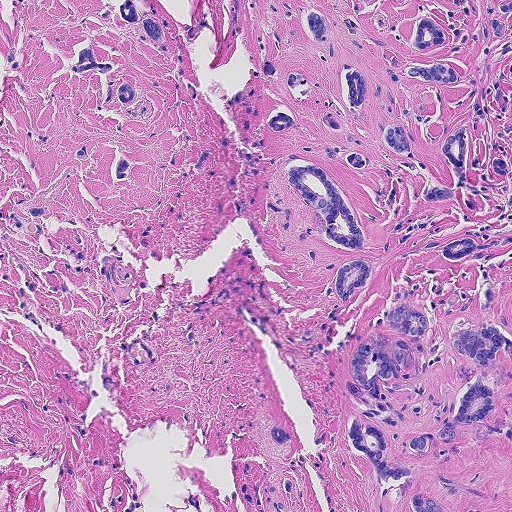
H&E-stained section of a sentinel lymph node (breast cancer), from a whole-slide image, viewed at about 10×: the field is about 0.46 mm across.
Outlines of two tumour regions, largest first (closed clockwise paths, crop pixels): region 1: (296, 0), (511, 0), (511, 511), (410, 511), (336, 444), (340, 372), (367, 306), (334, 305), (335, 254), (276, 176), (282, 142), (264, 127), (262, 61), (310, 72), (333, 92), (336, 69), (305, 36); region 2: (112, 0), (160, 0), (174, 31), (174, 48), (168, 55), (130, 40), (124, 56), (128, 74), (155, 103), (160, 120), (125, 126), (116, 143), (129, 156), (136, 173), (121, 183), (94, 159), (75, 161), (74, 143), (100, 117), (104, 98), (95, 75), (58, 72), (63, 54), (94, 31).
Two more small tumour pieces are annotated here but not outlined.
The annotated tumour makes up about 40% of the crop.